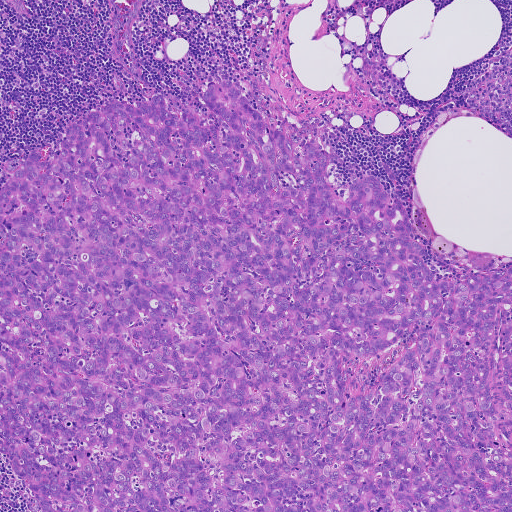
Lymph node section stained with H&E, from a whole-slide image of a breast-cancer sentinel node. Magnification about 5×, about 0.93 mm across the frame.
The outlined metastatic tumour's edge, as a closed clockwise path of 24 points: (233, 84), (306, 165), (302, 146), (322, 150), (338, 195), (351, 168), (374, 175), (406, 210), (437, 282), (511, 265), (511, 511), (28, 511), (1, 438), (0, 190), (33, 151), (54, 159), (67, 127), (108, 100), (137, 107), (156, 92), (173, 115), (193, 107), (218, 126), (203, 95).
About 70% of the image area is annotated as tumour.